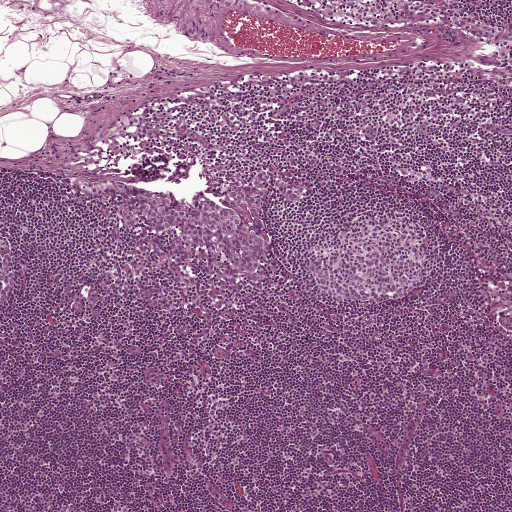
A 1-mm field of an H&E-stained sentinel lymph node from a breast-cancer patient (whole-slide image), shown at about 5×.
Tumour region outline (a closed clockwise path, crop pixels): (280, 168), (301, 186), (296, 189), (297, 204), (280, 199), (268, 185), (262, 221), (266, 278), (249, 282), (196, 264), (178, 269), (161, 235), (127, 229), (104, 204), (72, 186), (78, 178), (111, 179), (168, 189), (184, 199), (200, 190), (253, 223), (229, 183), (262, 169), (275, 176).
The annotated tumour makes up about 5% of the crop.